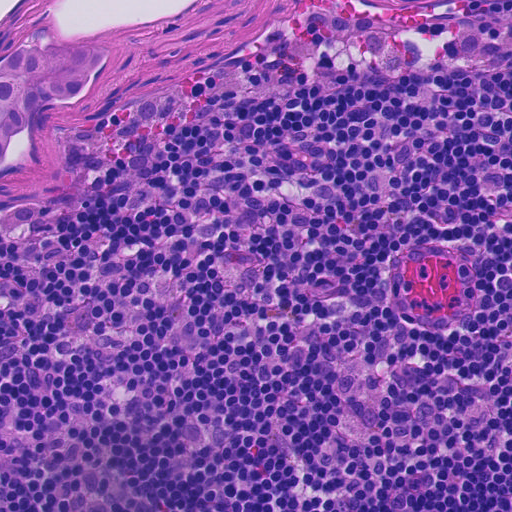
This is a crop of a whole-slide image: an H&E-stained breast-cancer sentinel lymph node section at roughly 20× magnification (the crop spans about 0.23 mm).
Question: Which parts of this field are metastatic tumour?
Answer: The outlined metastatic tumour's edge, as a closed clockwise path of 12 points: (62, 38), (92, 40), (113, 46), (108, 66), (94, 73), (86, 94), (72, 104), (54, 104), (38, 116), (2, 166), (0, 59), (18, 46).
Tumour covers about 5% of the frame.